Question: 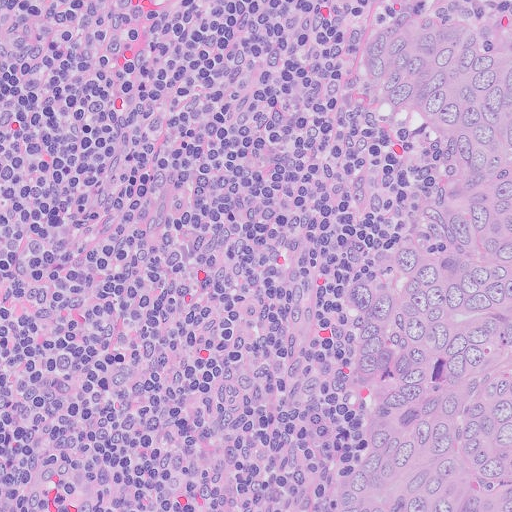
About what magnification does this crop show?

Choices:
 (A) about 20×
 (B) about 5×
 (C) about 2.5×
 (D) about 10×
 (E) about 40×

Answer: (A) about 20×
This is a crop of a whole-slide image: an H&E-stained breast-cancer sentinel lymph node section at roughly 20× magnification (the crop spans about 0.26 mm).
One metastatic tumour region; its boundary, reduced to 7 corners and listed clockwise: (381, 0), (511, 0), (511, 511), (329, 511), (317, 364), (342, 90), (362, 22).
About 35% of this field is tumour.
Question: 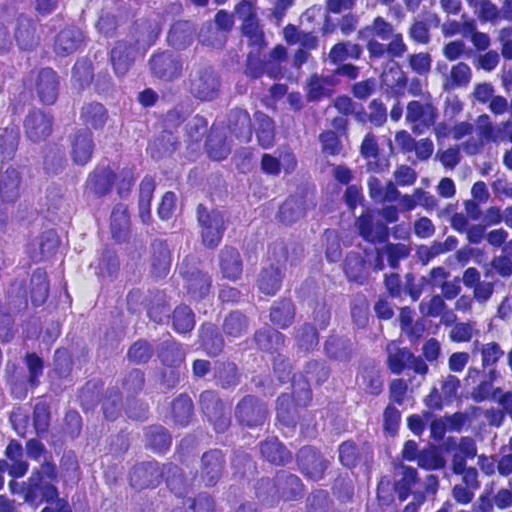
About what magnification does this crop show?

Choices:
 (A) about 40×
 (B) about 10×
 (C) about 5×
 (D) about 20×
 (E) about 2.5×

Answer: (A) about 40×
H&E-stained section of a sentinel lymph node (breast cancer), from a whole-slide image, viewed at about 40×: the field is about 0.12 mm across.
Tumour region outline (a closed clockwise path, crop pixels): (0, 0), (190, 0), (268, 50), (358, 221), (404, 511), (71, 511), (43, 451), (0, 442).
About 65% of this field is tumour.
Question: 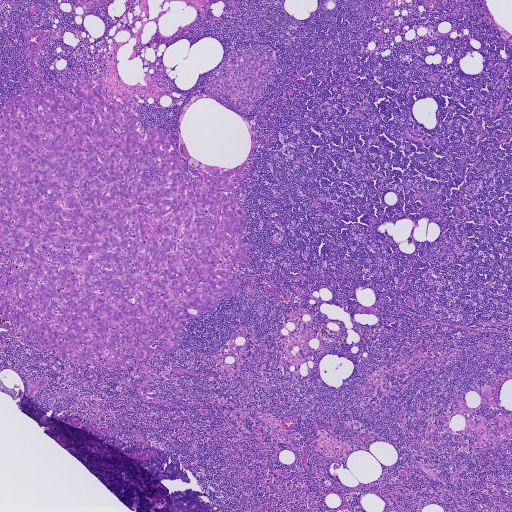
About what magnification does this crop show?

Choices:
 (A) about 2.5×
 (B) about 20×
 (C) about 40×
 (D) about 10×
 (E) about 5×

Answer: (A) about 2.5×
Lymph node section stained with H&E, from a whole-slide image of a breast-cancer sentinel node. Magnification about 2.5×, about 1.9 mm across the frame.
Metastatic tumour outline, simplified to 20 points and listed clockwise in crop pixels (x, y): (89, 82), (142, 138), (159, 128), (191, 181), (242, 172), (229, 197), (247, 216), (240, 291), (181, 320), (176, 349), (163, 338), (124, 366), (80, 365), (25, 341), (25, 324), (1, 310), (0, 116), (27, 90), (82, 103), (74, 87).
About 20% of the image area is annotated as tumour.
Question: 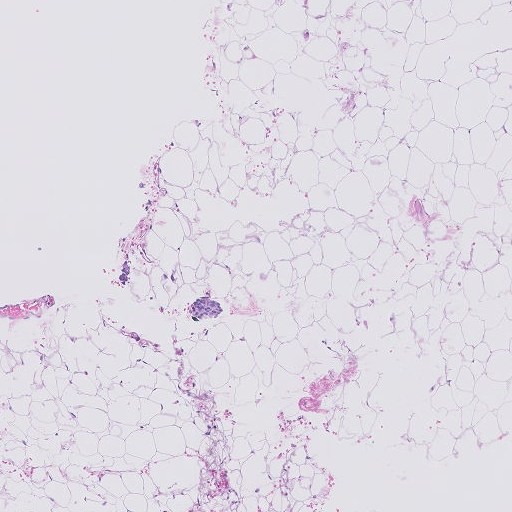
About what magnification does this crop show?

Choices:
 (A) about 40×
 (B) about 10×
 (C) about 20×
 (D) about 5×
 (E) about 2.5×

Answer: (D) about 5×
Lymph node section stained with H&E, from a whole-slide image of a breast-cancer sentinel node. Magnification about 5×, about 1.0 mm across the frame.
Outlines of two tumour regions, largest first (closed clockwise paths, crop pixels): region 1: (209, 291), (222, 301), (229, 316), (196, 321), (184, 311), (196, 293); region 2: (122, 252), (135, 256), (130, 288), (113, 285).
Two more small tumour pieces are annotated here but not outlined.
Under 5% of the image area is annotated as tumour.